Lymph node section stained with H&E, from a whole-slide image of a breast-cancer sentinel node. Magnification about 2.5×, about 2.0 mm across the frame.
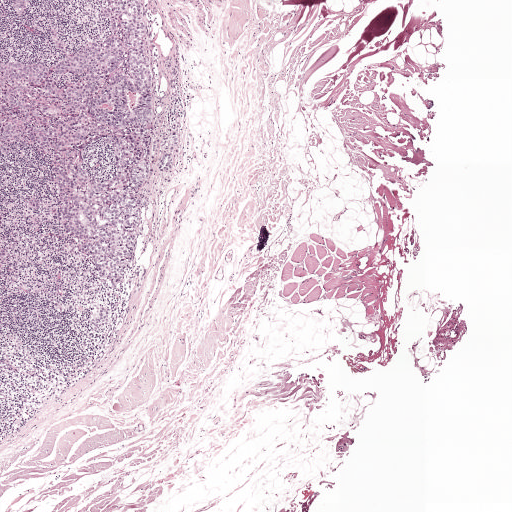
Outlines of seven tumour regions, largest first (closed clockwise paths, crop pixels): region 1: (101, 0), (145, 0), (157, 94), (152, 148), (160, 139), (139, 251), (117, 295), (65, 235), (56, 200), (35, 210), (26, 204), (35, 193), (55, 197), (43, 181), (53, 159), (18, 142), (5, 159), (0, 54), (55, 60), (50, 23), (72, 49), (106, 32), (94, 13); region 2: (107, 306), (112, 315), (112, 321), (110, 327), (100, 333), (94, 332), (89, 328), (87, 323), (87, 316), (95, 307); region 3: (12, 0), (28, 0), (30, 8), (28, 14), (24, 17), (14, 13), (10, 8); region 4: (169, 153), (171, 154), (174, 160), (170, 169), (166, 171), (159, 169), (158, 164), (160, 155); region 5: (60, 300), (67, 305), (67, 312), (55, 312), (51, 306), (53, 301); region 6: (0, 247), (7, 247), (9, 250), (9, 259), (7, 263), (0, 263); region 7: (173, 125), (177, 127), (178, 138), (177, 143), (171, 143), (171, 138).
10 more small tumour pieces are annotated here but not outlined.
About 10% of this field is tumour.